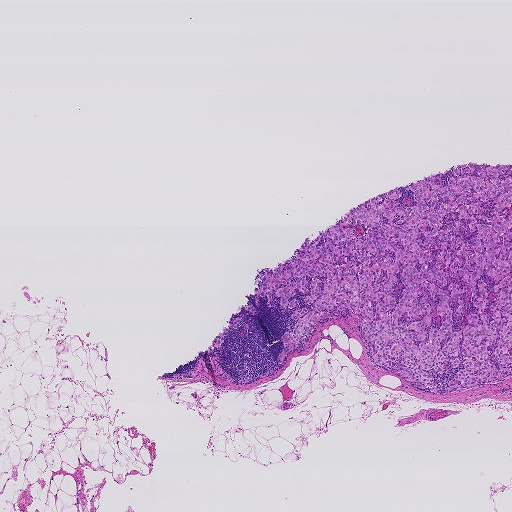
This is a crop of a whole-slide image: an H&E-stained breast-cancer sentinel lymph node section at roughly 2.5× magnification (the crop spans about 1.9 mm).
Metastatic tumour is annotated in this field.
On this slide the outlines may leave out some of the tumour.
Boundaries of two metastatic tumour regions, simplified and listed clockwise, largest first: region 1: (511, 165), (511, 375), (470, 388), (454, 377), (463, 361), (424, 371), (435, 392), (369, 351), (347, 308), (278, 363), (311, 293), (283, 309), (274, 288), (251, 315), (256, 279), (370, 198), (398, 189), (409, 212), (404, 185); region 2: (238, 317), (240, 320), (237, 326), (234, 328), (230, 329), (228, 332), (228, 334), (224, 336), (223, 340), (221, 344), (221, 347), (217, 348), (214, 347), (218, 340), (220, 337), (215, 337), (218, 333), (222, 332), (223, 331), (222, 328), (225, 327), (227, 328), (228, 325), (228, 321), (230, 318).
The annotated tumour makes up about 15% of the crop.